Question: 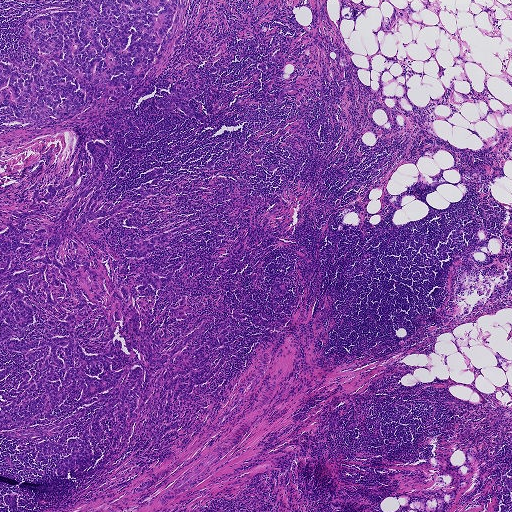
H&E-stained section of a sentinel lymph node (breast cancer), from a whole-slide image, viewed at about 2.5×: the field is about 1.9 mm across.
Roughly what share of this field is metastatic tumour?

Choices:
 (A) about 10% to 20%
 (B) about 5% or less
 (C) about 25% to 45%
 (D) none: no tumour is outlined
 (E) about 50% or more

Answer: (C) about 25% to 45%
Boundaries of eight metastatic tumour regions, simplified and listed clockwise, largest first: region 1: (133, 113), (149, 125), (113, 135), (104, 179), (132, 175), (102, 201), (160, 166), (159, 193), (138, 207), (160, 213), (155, 232), (198, 225), (142, 262), (183, 265), (176, 279), (191, 277), (194, 299), (290, 322), (272, 340), (230, 316), (231, 360), (194, 395), (232, 374), (223, 398), (159, 443), (143, 434), (83, 484), (54, 474), (65, 455), (36, 462), (21, 445), (60, 433), (60, 420), (0, 432), (0, 188), (43, 189), (68, 175), (73, 151), (86, 174), (87, 141); region 2: (82, 0), (182, 0), (161, 70), (121, 96), (59, 122), (27, 122), (0, 108), (0, 58), (30, 65), (37, 62), (38, 54), (25, 34), (31, 19); region 3: (193, 63), (195, 74), (200, 81), (198, 92), (189, 99), (193, 109), (198, 114), (202, 114), (207, 108), (208, 104), (204, 94), (207, 88), (211, 86), (217, 89), (218, 93), (213, 103), (217, 103), (219, 107), (217, 110), (219, 112), (226, 110), (227, 113), (215, 122), (218, 115), (215, 112), (208, 114), (204, 124), (200, 124), (196, 118), (188, 117), (180, 110), (165, 113), (155, 108), (153, 105), (154, 101), (167, 94), (171, 83), (185, 74), (190, 64); region 4: (11, 491), (24, 499), (24, 505), (20, 506), (16, 502), (16, 508), (12, 511), (5, 504), (4, 498), (6, 493); region 5: (285, 277), (288, 279), (288, 290), (284, 296), (277, 297), (274, 295), (272, 288), (274, 282); region 6: (244, 137), (245, 140), (245, 144), (243, 147), (236, 150), (230, 160), (228, 160), (226, 157), (226, 153), (228, 150), (222, 148), (223, 144), (227, 143), (238, 142), (240, 139); region 7: (213, 159), (214, 162), (213, 166), (210, 168), (204, 171), (201, 171), (198, 169), (205, 165), (209, 160); region 8: (510, 477), (511, 477), (511, 496), (510, 491), (504, 480), (504, 478).
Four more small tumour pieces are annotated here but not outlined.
About 30% of the field is tumour.